Question: 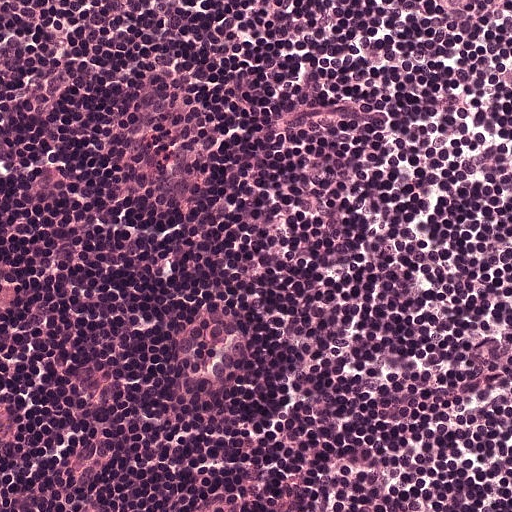
A 0.25-mm field of an H&E-stained sentinel lymph node from a breast-cancer patient (whole-slide image), shown at about 20×.
What fraction of the image area is metastatic tumour?

Choices:
 (A) about 5% or less
 (B) none: no tumour is outlined
 (C) about 50% or more
 (D) about 25% to 45%
 (E) about 10% to 20%

Answer: (B) none: no tumour is outlined
No metastatic tumour is outlined in this field.